Image:
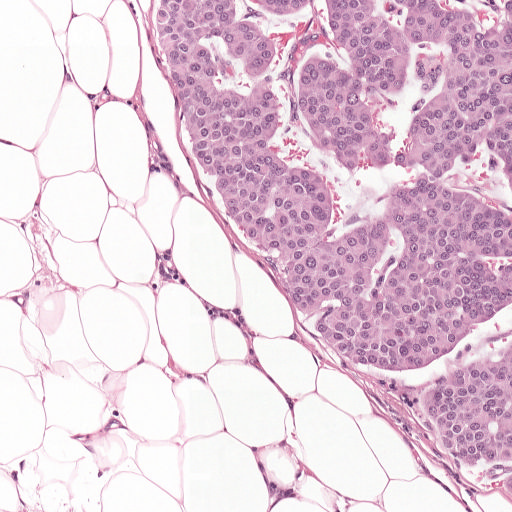
A 0.5-mm field of an H&E-stained sentinel lymph node from a breast-cancer patient (whole-slide image), shown at about 10×.
Question:
Which parts of this field are metastatic tumour? Answer with the outline of each region, in pixels.
Answer:
Metastatic tumour outline, simplified to 8 points and listed clockwise in crop pixels (x, y): (154, 0), (511, 0), (511, 498), (423, 431), (404, 379), (336, 357), (290, 311), (188, 147).
The annotated tumour makes up about 45% of the crop.